Question: 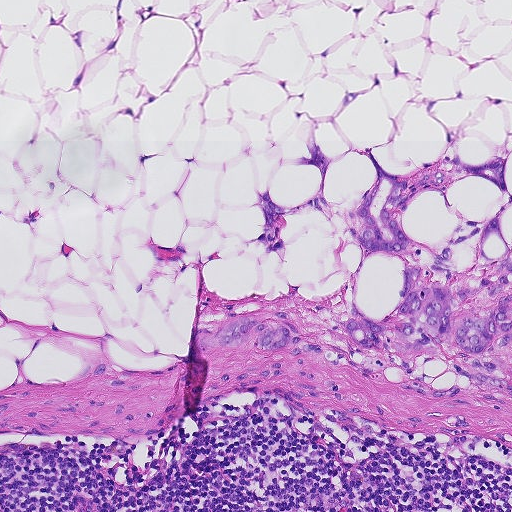
H&E-stained section of a sentinel lymph node (breast cancer), from a whole-slide image, viewed at about 10×: the field is about 0.46 mm across.
Estimate the proportion of this field that is metastatic tumour.

Choices:
 (A) about 10% to 20%
 (B) none: no tumour is outlined
 (C) about 25% to 45%
 (D) about 5% or less
 (E) about 50% or more

Answer: (A) about 10% to 20%
About 10% of the field is tumour.
Two metastatic tumour regions, each outlined as a closed clockwise path in crop pixels (x, y), largest first: region 1: (454, 150), (466, 176), (408, 206), (403, 228), (419, 266), (473, 228), (464, 226), (470, 219), (480, 230), (446, 264), (455, 275), (473, 263), (479, 241), (488, 220), (511, 196), (478, 249), (494, 260), (511, 248), (511, 389), (479, 386), (430, 356), (408, 362), (349, 348), (351, 296), (376, 321), (404, 292), (403, 261), (383, 252), (362, 260), (347, 231), (374, 160), (383, 177), (369, 207), (385, 238), (378, 215), (392, 184); region 2: (244, 314), (287, 327), (325, 350), (306, 357), (292, 357), (285, 353), (287, 346), (275, 350), (261, 351), (251, 340), (242, 347), (228, 348), (199, 342), (208, 338), (230, 318).